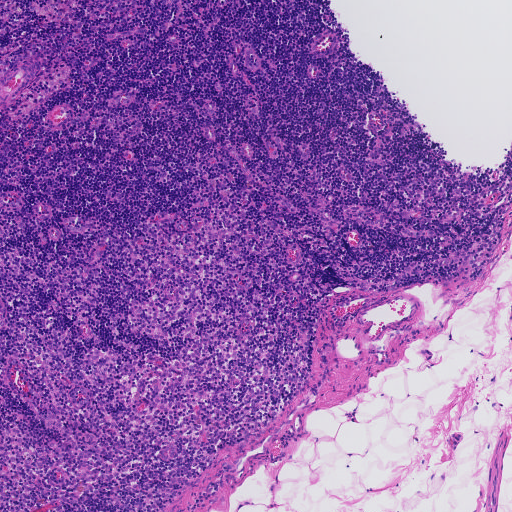
Lymph node section stained with H&E, from a whole-slide image of a breast-cancer sentinel node. Magnification about 5×, about 0.93 mm across the frame.